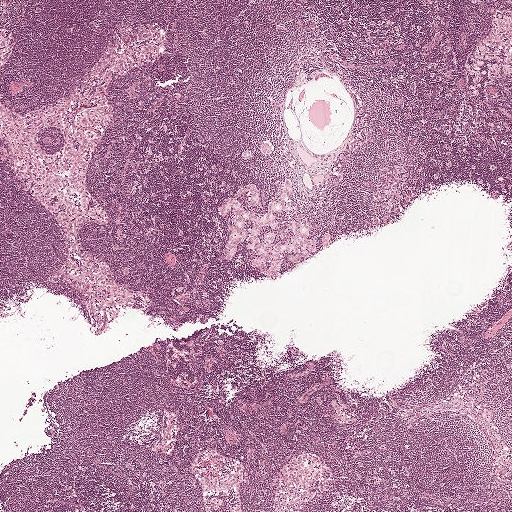
A 2.0-mm field of an H&E-stained sentinel lymph node from a breast-cancer patient (whole-slide image), shown at about 2.5×.
Metastatic tumour outline, simplified to 33 points and listed clockwise in crop pixels (x, y): (287, 179), (290, 194), (283, 198), (294, 211), (272, 214), (278, 227), (263, 226), (258, 243), (268, 232), (274, 233), (276, 242), (288, 241), (291, 233), (285, 222), (304, 221), (315, 241), (314, 254), (284, 254), (273, 278), (250, 266), (249, 259), (256, 253), (245, 251), (241, 243), (223, 261), (228, 219), (216, 214), (216, 207), (237, 188), (255, 185), (257, 206), (247, 207), (262, 215).
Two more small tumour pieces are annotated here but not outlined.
Under 5% of this field is tumour.